Image:
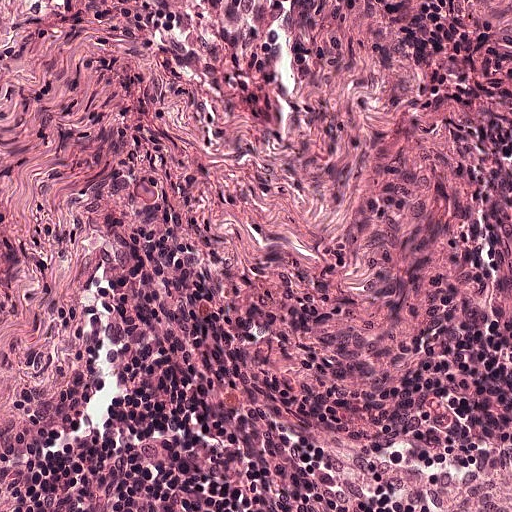
Lymph node section stained with H&E, from a whole-slide image of a breast-cancer sentinel node. Magnification about 20×, about 0.25 mm across the frame.
Question:
Is any metastatic breast cancer visible in this crop?
Answer:
No: no metastatic tumour is outlined anywhere in this field.